Question: 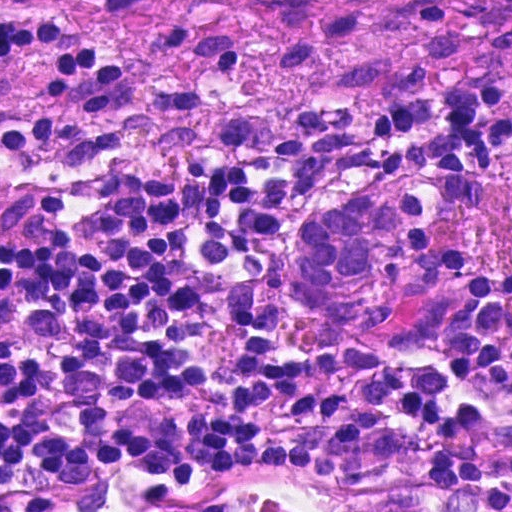
Lymph node section stained with H&E, from a whole-slide image of a breast-cancer sentinel node. Magnification about 40×, about 0.12 mm across the frame.
Estimate the proportion of this field that is metastatic tumour.

Choices:
 (A) about 5% or less
 (B) none: no tumour is outlined
 (C) about 10% to 20%
 (D) about 25% to 45%
 (E) about 50% or more

Answer: (A) about 5% or less
About 5% of the field is tumour.
Outlines of two tumour regions, largest first (closed clockwise paths, crop pixels): region 1: (390, 186), (415, 215), (388, 282), (322, 305), (275, 254), (317, 196); region 2: (376, 479), (511, 493), (511, 511), (143, 511), (203, 502), (262, 508), (322, 510).